Lymph node section stained with H&E, from a whole-slide image of a breast-cancer sentinel node. Magnification about 5×, about 1 mm across the frame.
Image:
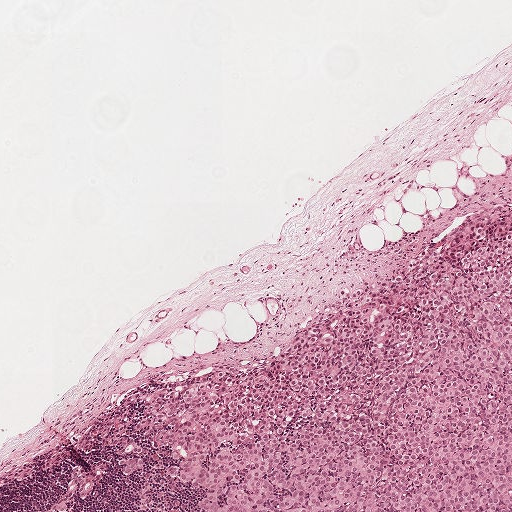
Question:
Is any metastatic breast cancer visible in this crop?
Answer:
Yes.
Tumour region outline (a closed clockwise path, crop pixels): (492, 201), (511, 201), (511, 511), (200, 511), (195, 489), (166, 472), (166, 458), (130, 477), (117, 471), (105, 438), (119, 394), (257, 366), (325, 296), (401, 264).
About 30% of this field is tumour.